Question: 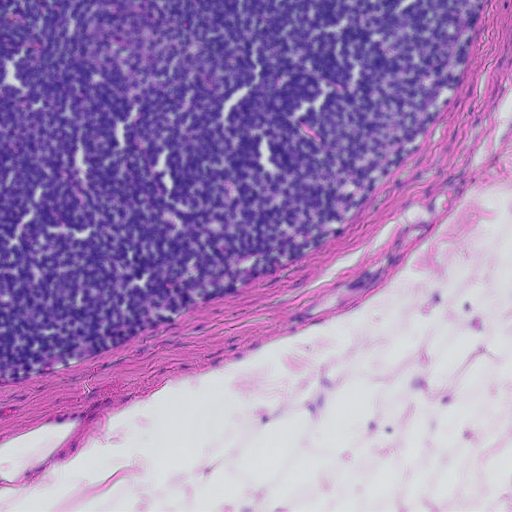
Which magnification is this H&E lymph node field most likely shown at?

Choices:
 (A) about 5×
 (B) about 20×
 (C) about 10×
 (D) about 40×
 (E) about 2.5×

Answer: (C) about 10×
This is a crop of a whole-slide image: an H&E-stained breast-cancer sentinel lymph node section at roughly 10× magnification (the crop spans about 0.46 mm).